Lymph node section stained with H&E, from a whole-slide image of a breast-cancer sentinel node. Magnification about 20×, about 0.25 mm across the frame.
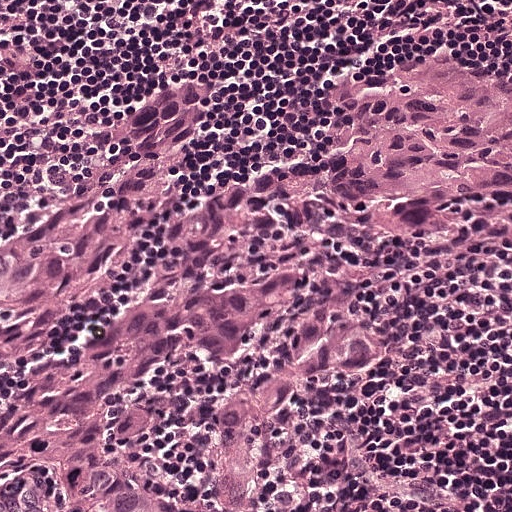
Question: Does this lymph node field contain metastatic tumour?
Answer: Yes.
Tumour region outline (a closed clockwise path, crop pixels): (396, 7), (511, 50), (511, 511), (0, 511), (0, 225), (96, 162), (102, 112), (176, 86), (199, 101), (176, 164), (186, 188), (265, 172), (315, 129), (330, 56).
About 80% of the image area is annotated as tumour.